Lymph node section stained with H&E, from a whole-slide image of a breast-cancer sentinel node. Magnification about 2.5×, about 2.0 mm across the frame.
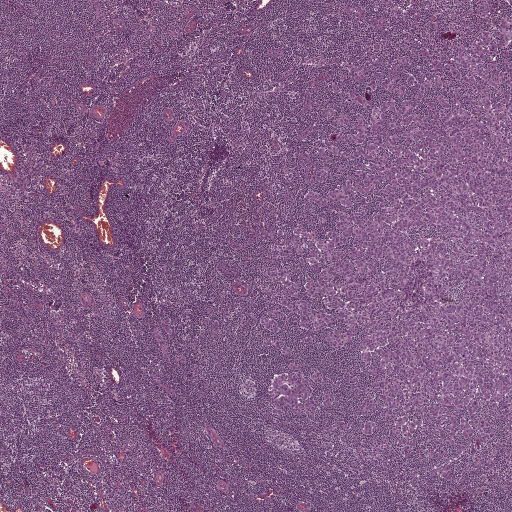
One metastatic tumour region; its boundary, reduced to 37 corners and listed clockwise: (478, 0), (511, 16), (511, 467), (370, 457), (362, 418), (328, 430), (347, 387), (309, 426), (270, 411), (289, 363), (330, 384), (363, 370), (349, 346), (318, 367), (301, 325), (278, 334), (293, 357), (261, 345), (284, 308), (265, 256), (297, 263), (275, 232), (297, 227), (326, 232), (300, 224), (322, 211), (300, 196), (346, 178), (312, 179), (352, 130), (321, 110), (360, 110), (328, 84), (385, 101), (342, 64), (450, 54), (492, 27).
The annotated tumour makes up about 30% of the crop.